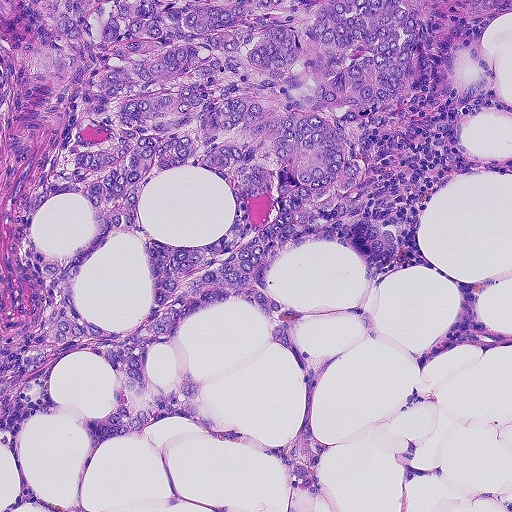
H&E-stained section of a sentinel lymph node (breast cancer), from a whole-slide image, viewed at about 10×: the field is about 0.46 mm across.
Question: Where is the metastatic tumour in this field?
Answer: The outlined metastatic tumour's edge, as a closed clockwise path of 23 points: (0, 0), (428, 0), (398, 106), (352, 124), (350, 210), (396, 230), (398, 263), (370, 282), (307, 240), (266, 268), (292, 349), (228, 298), (151, 346), (146, 378), (186, 370), (212, 432), (173, 418), (92, 451), (113, 370), (54, 362), (33, 411), (44, 329), (14, 334).
About 50% of the image area is annotated as tumour.